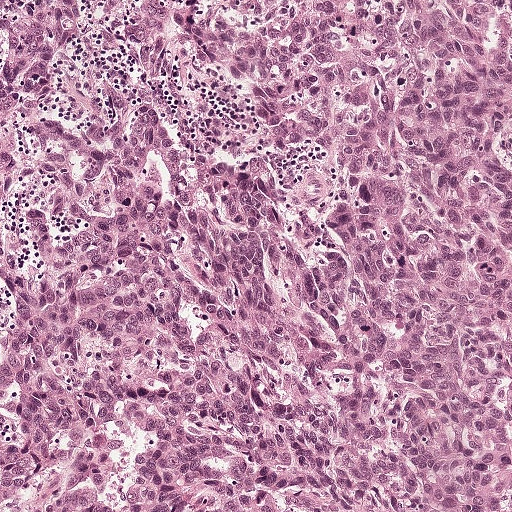
H&E-stained section of a sentinel lymph node (breast cancer), from a whole-slide image, viewed at about 10×: the field is about 0.5 mm across.
Question: Is any metastatic breast cancer visible in this crop?
Answer: Yes.
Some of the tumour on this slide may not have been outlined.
Metastatic tumour outline, simplified to 14 points and listed clockwise in crop pixels (x, y): (480, 49), (511, 62), (511, 426), (484, 458), (473, 511), (0, 511), (0, 94), (106, 132), (148, 103), (172, 102), (216, 152), (257, 171), (358, 132), (430, 60).
About 75% of the image area is annotated as tumour.